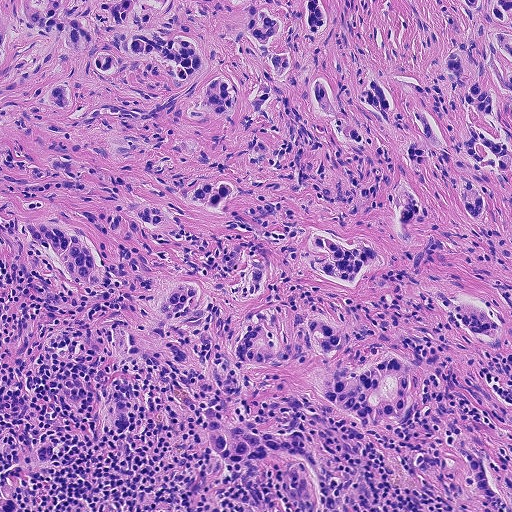
H&E-stained section of a sentinel lymph node (breast cancer), from a whole-slide image, viewed at about 10×: the field is about 0.46 mm across.
The eight largest tumour regions' boundaries, simplified and listed clockwise, largest first: region 1: (223, 0), (511, 0), (511, 110), (499, 90), (498, 109), (511, 172), (496, 178), (470, 170), (482, 182), (486, 217), (470, 226), (446, 179), (414, 169), (403, 156), (396, 122), (344, 92), (373, 141), (340, 142), (326, 131), (304, 102), (288, 34), (259, 52), (242, 49), (236, 7); region 2: (0, 0), (196, 0), (168, 27), (198, 40), (211, 74), (228, 75), (242, 106), (231, 122), (195, 122), (179, 118), (193, 84), (162, 97), (88, 78), (80, 80), (82, 114), (50, 115), (40, 101), (47, 86), (82, 58), (53, 40), (22, 41), (0, 79); region 3: (394, 352), (406, 363), (412, 377), (409, 410), (398, 423), (382, 428), (366, 426), (322, 401), (315, 386), (324, 373), (336, 363), (348, 362), (364, 366); region 4: (273, 305), (289, 307), (321, 315), (336, 324), (342, 340), (331, 351), (266, 365), (249, 365), (234, 358), (236, 342), (251, 312); region 5: (200, 407), (232, 412), (246, 418), (258, 430), (274, 433), (290, 430), (305, 436), (312, 450), (300, 460), (268, 455), (254, 463), (237, 465), (222, 461), (211, 449), (204, 433); region 6: (317, 229), (347, 241), (379, 245), (386, 259), (360, 279), (349, 290), (319, 277), (306, 267), (301, 252), (307, 236); region 7: (26, 220), (74, 229), (88, 239), (98, 252), (100, 268), (93, 282), (77, 284), (64, 276), (56, 262), (30, 242), (23, 228); region 8: (450, 296), (466, 303), (494, 318), (500, 328), (485, 333), (469, 334), (456, 325), (446, 312).
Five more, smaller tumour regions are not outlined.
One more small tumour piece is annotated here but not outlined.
Tumour covers about 30% of the frame.